Image:
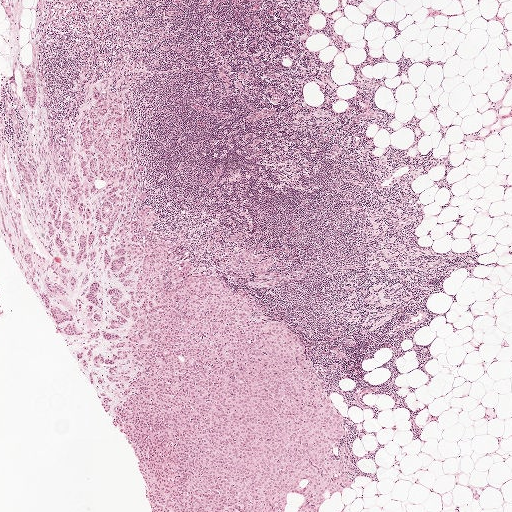
Lymph node section stained with H&E, from a whole-slide image of a breast-cancer sentinel node. Magnification about 2.5×, about 2.0 mm across the frame.
Question:
Where is the metastatic tumour in this field?
Answer:
One metastatic tumour region; its boundary, reduced to 19 corners and listed clockwise: (35, 70), (66, 179), (90, 88), (102, 75), (122, 83), (161, 233), (208, 269), (235, 247), (286, 248), (286, 266), (235, 285), (304, 333), (345, 415), (359, 477), (320, 511), (155, 511), (133, 445), (0, 234), (0, 79).
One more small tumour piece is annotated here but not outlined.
About 30% of the image area is annotated as tumour.